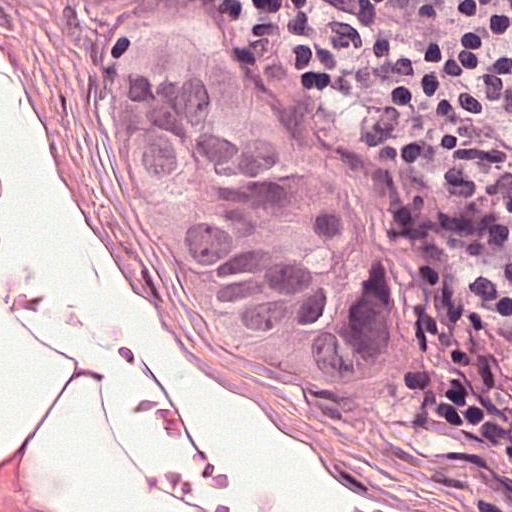
Lymph node section stained with H&E, from a whole-slide image of a breast-cancer sentinel node. Magnification about 40×, about 0.12 mm across the frame.
Metastatic tumour is annotated in this field.
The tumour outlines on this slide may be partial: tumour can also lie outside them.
The outlined metastatic tumour's edge, as a closed clockwise path of 12 points: (138, 6), (241, 6), (376, 181), (409, 259), (409, 322), (376, 393), (332, 399), (291, 387), (154, 293), (132, 200), (88, 125), (101, 34).
The annotated tumour makes up about 30% of the crop.